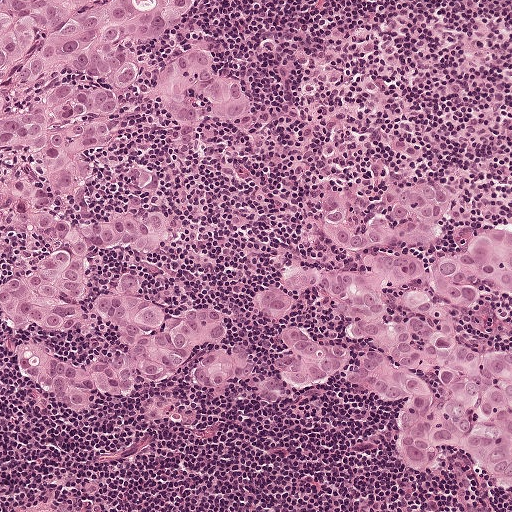
Lymph node section stained with H&E, from a whole-slide image of a breast-cancer sentinel node. Magnification about 10×, about 0.5 mm across the frame.
This field holds annotated metastatic tumour.
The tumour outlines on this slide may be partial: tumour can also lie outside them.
Boundaries of three metastatic tumour regions, simplified and listed clockwise, largest first: region 1: (0, 0), (202, 0), (170, 52), (214, 46), (256, 126), (199, 140), (130, 95), (124, 142), (182, 238), (94, 278), (120, 288), (136, 268), (170, 304), (220, 303), (227, 341), (136, 398), (64, 409), (21, 350), (106, 366), (124, 340), (3, 310), (3, 280), (47, 246), (1, 230); region 2: (458, 183), (464, 207), (417, 249), (428, 265), (468, 260), (480, 234), (511, 225), (511, 295), (484, 291), (462, 328), (475, 346), (511, 349), (511, 480), (451, 444), (428, 472), (405, 470), (398, 436), (408, 402), (343, 377), (266, 408), (293, 327), (360, 353), (376, 349), (348, 330), (329, 294), (310, 294), (282, 318), (262, 306), (259, 294), (284, 283), (294, 265), (363, 269), (326, 226), (326, 193), (348, 194), (351, 220), (363, 228), (397, 210), (409, 189); region 3: (248, 344), (253, 354), (253, 378), (225, 384), (220, 386), (210, 384), (198, 376), (201, 357), (220, 346), (230, 350).
About 40% of the image area is annotated as tumour.